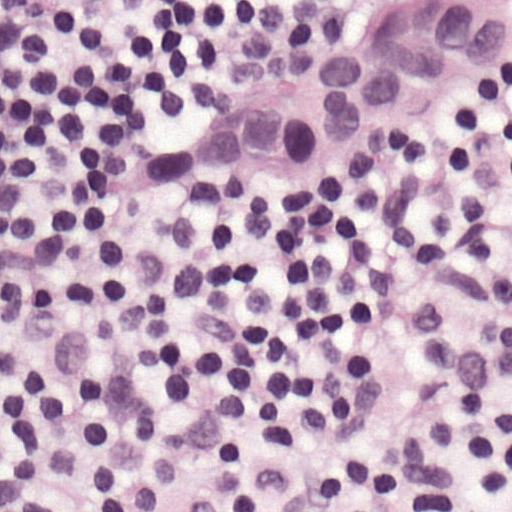
H&E-stained section of a sentinel lymph node (breast cancer), from a whole-slide image, viewed at about 40×: the field is about 0.12 mm across.
Metastatic tumour outline, simplified to 8 points and listed clockwise in crop pixels (x, y): (361, 0), (495, 0), (511, 67), (369, 203), (277, 245), (200, 183), (241, 101), (306, 38).
About 15% of the image area is annotated as tumour.